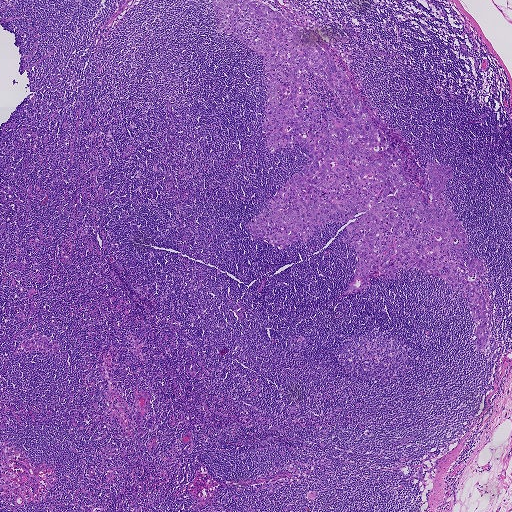
H&E-stained section of a sentinel lymph node (breast cancer), from a whole-slide image, viewed at about 2.5×: the field is about 1.9 mm across.
Metastatic tumour outline, simplified to 24 points and listed clockwise in crop pixels (x, y): (213, 5), (274, 6), (344, 68), (367, 112), (415, 162), (451, 166), (445, 195), (468, 245), (458, 257), (486, 264), (483, 350), (464, 295), (417, 268), (338, 297), (357, 257), (339, 220), (283, 251), (254, 241), (243, 226), (309, 155), (297, 143), (263, 149), (264, 68), (218, 32).
About 15% of the image area is annotated as tumour.